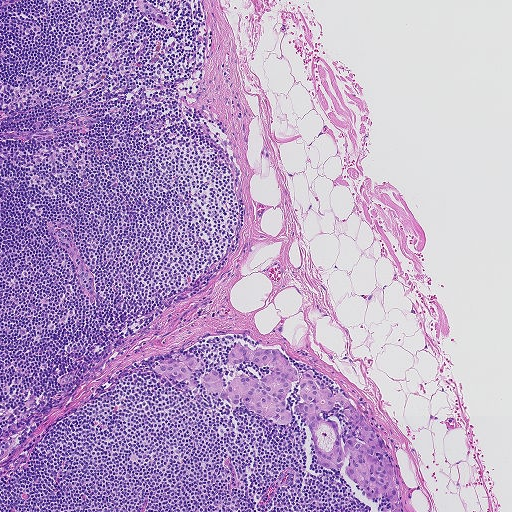
This is a crop of a whole-slide image: an H&E-stained breast-cancer sentinel lymph node section at roughly 5× magnification (the crop spans about 0.93 mm).
The outlined metastatic tumour's edge, as a closed clockwise path of 40 points: (238, 340), (253, 349), (279, 349), (300, 376), (308, 369), (322, 389), (328, 386), (333, 395), (340, 391), (383, 439), (399, 511), (382, 511), (390, 505), (384, 496), (365, 496), (346, 475), (347, 459), (334, 470), (319, 463), (307, 425), (293, 411), (304, 401), (300, 382), (292, 382), (285, 397), (292, 418), (284, 425), (214, 395), (202, 372), (192, 373), (197, 386), (152, 369), (176, 354), (223, 373), (225, 388), (232, 376), (258, 379), (271, 370), (247, 361), (229, 364).
The annotated tumour makes up about 5% of the crop.